Question: 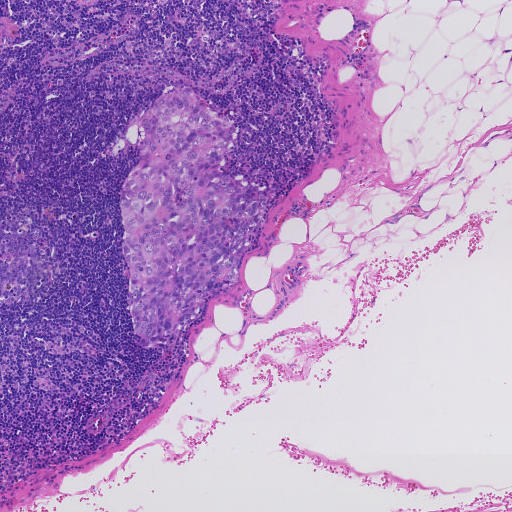
This is a crop of a whole-slide image: an H&E-stained breast-cancer sentinel lymph node section at roughly 5× magnification (the crop spans about 0.93 mm).
About how much of this crop is taken up by metastatic carcinoma?

Choices:
 (A) none: no tumour is outlined
 (B) about 10% to 20%
 (C) about 25% to 45%
 (D) about 50% or more
 (E) about 5% or less

Answer: (B) about 10% to 20%
About 10% of the field is tumour.
The outlined metastatic tumour's edge, as a closed clockwise path of 16 points: (188, 87), (234, 124), (220, 164), (223, 172), (262, 192), (261, 209), (236, 280), (206, 296), (200, 313), (168, 344), (142, 347), (132, 324), (118, 201), (138, 156), (125, 127), (170, 88).